Image:
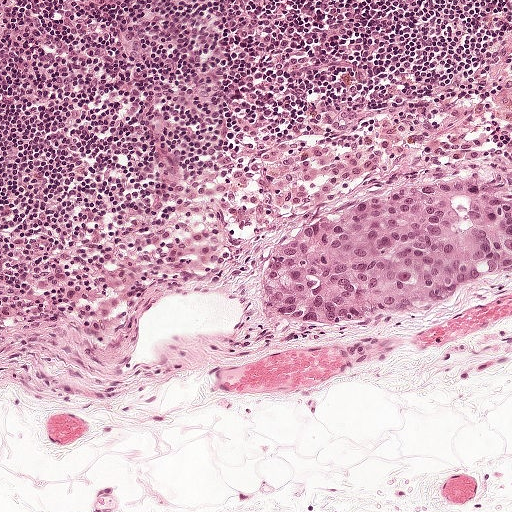
This is a crop of a whole-slide image: an H&E-stained breast-cancer sentinel lymph node section at roughly 10× magnification (the crop spans about 0.5 mm).
Question:
Describe where the metastatic carcinoma lies in this crop.
Answer:
The outlined metastatic tumour's edge, as a closed clockwise path of 9 points: (432, 168), (511, 177), (511, 285), (333, 322), (290, 316), (258, 294), (257, 264), (270, 235), (377, 184).
The annotated tumour makes up about 10% of the crop.